Question: 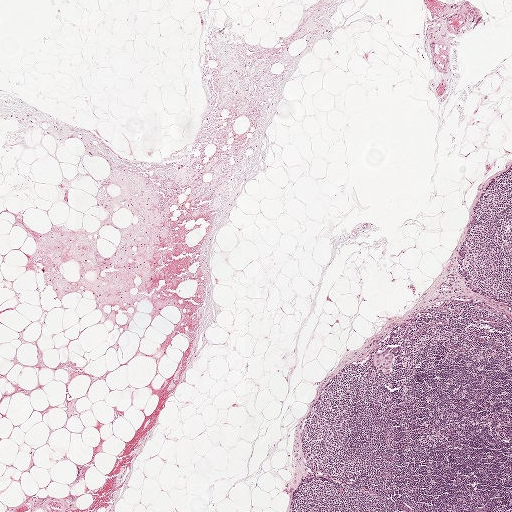
H&E-stained section of a sentinel lymph node (breast cancer), from a whole-slide image, viewed at about 2.5×: the field is about 2.0 mm across.
Estimate the proportion of this field that is metastatic tumour.

Choices:
 (A) none: no tumour is outlined
 (B) about 5% or less
 (C) about 25% to 45%
 (D) about 50% or more
 (E) about 10% to 20%

Answer: (B) about 5% or less
Under 5% of the field is tumour.
Metastatic tumour outline, simplified to 6 points and listed clockwise in crop pixels (x, y): (386, 350), (392, 354), (390, 374), (384, 373), (372, 365), (374, 356).